Image:
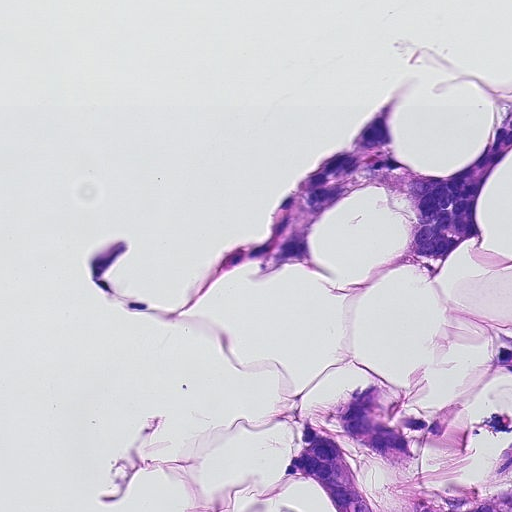
H&E-stained section of a sentinel lymph node (breast cancer), from a whole-slide image, viewed at about 20×: the field is about 0.23 mm across.
Question:
Is there metastatic carcinoma in this field?
Answer:
Yes.
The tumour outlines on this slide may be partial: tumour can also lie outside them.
Boundaries of two metastatic tumour regions, simplified and listed clockwise, largest first: region 1: (511, 81), (511, 152), (484, 188), (488, 256), (511, 253), (511, 269), (492, 272), (468, 249), (430, 275), (374, 278), (402, 244), (414, 212), (388, 190), (352, 196), (326, 215), (312, 247), (332, 280), (256, 266), (224, 280), (178, 323), (142, 323), (89, 281), (88, 248), (122, 254), (114, 286), (145, 305), (178, 300), (197, 271), (258, 236), (316, 150), (396, 84), (390, 102), (394, 136), (416, 163), (449, 170), (477, 152), (492, 122), (484, 89); region 2: (477, 316), (511, 324), (511, 511), (329, 511), (294, 481), (266, 498), (300, 427), (322, 400), (351, 382), (385, 378), (412, 401), (445, 404), (473, 380), (487, 348).
About 20% of the image area is annotated as tumour.